Image:
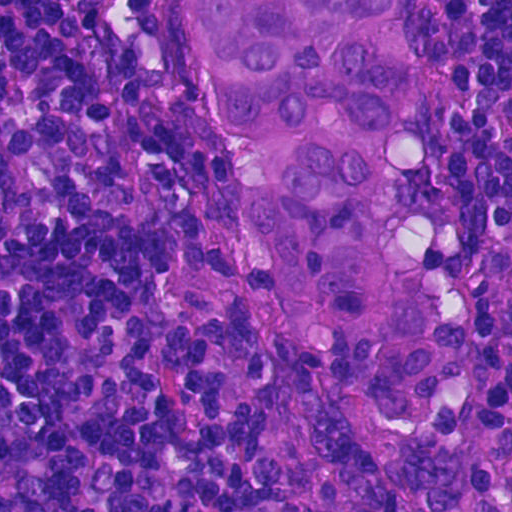
A 0.12-mm field of an H&E-stained sentinel lymph node from a breast-cancer patient (whole-slide image), shown at about 40×.
Question:
Show where the tumour is in this image.
Answer:
Metastatic tumour outline, simplified to 13 points and listed clockwise in crop pixels (x, y): (181, 0), (401, 0), (419, 70), (361, 213), (386, 256), (432, 276), (437, 325), (424, 342), (375, 346), (285, 307), (207, 123), (209, 87), (185, 44).
The annotated tumour makes up about 20% of the crop.